Question: 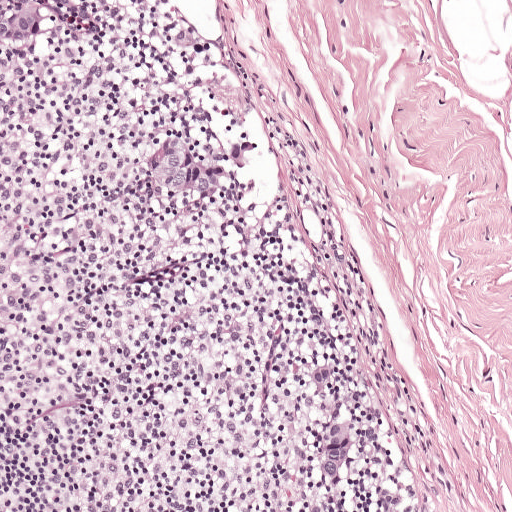
About what magnification does this crop show?

Choices:
 (A) about 40×
 (B) about 20×
 (C) about 5×
 (D) about 10×
 (E) about 2.5×

Answer: (D) about 10×
H&E-stained section of a sentinel lymph node (breast cancer), from a whole-slide image, viewed at about 10×: the field is about 0.5 mm across.
Boundaries of four metastatic tumour regions, simplified and listed clockwise, largest first: region 1: (164, 134), (196, 136), (216, 157), (216, 182), (206, 202), (179, 208), (152, 202), (132, 178), (139, 146); region 2: (338, 404), (360, 439), (352, 464), (336, 482), (314, 486), (312, 465), (318, 424); region 3: (41, 0), (55, 24), (42, 46), (18, 49), (0, 45), (0, 9), (8, 2); region 4: (328, 360), (335, 363), (340, 384), (324, 402), (302, 392), (306, 367).
About 5% of the image area is annotated as tumour.